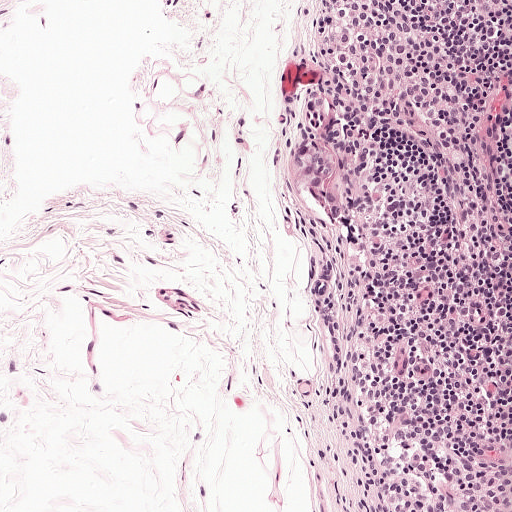
This is a crop of a whole-slide image: an H&E-stained breast-cancer sentinel lymph node section at roughly 10× magnification (the crop spans about 0.5 mm).
One metastatic tumour region; its boundary, reduced to 13 corners and listed clockwise: (309, 133), (324, 137), (337, 152), (339, 167), (336, 183), (343, 197), (345, 212), (333, 219), (298, 191), (290, 179), (284, 166), (286, 150), (295, 138).
Tumour covers under 5% of the frame.